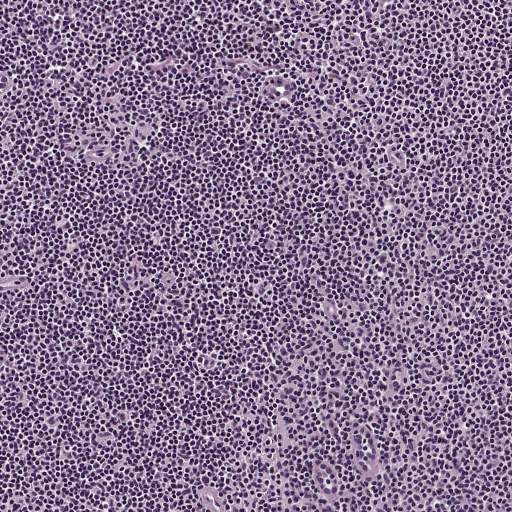
H&E-stained section of a sentinel lymph node (breast cancer), from a whole-slide image, viewed at about 10×: the field is about 0.5 mm across.